A 1-mm field of an H&E-stained sentinel lymph node from a breast-cancer patient (whole-slide image), shown at about 5×.
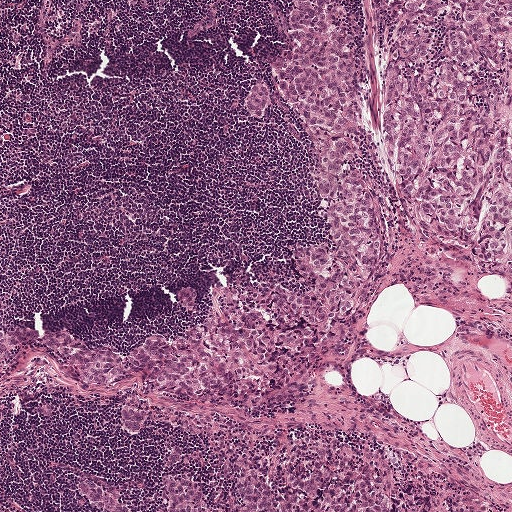
Question: Show where the tumour is in this image.
Answer: Two metastatic tumour regions, each outlined as a closed clockwise path in crop pixels (x, y), largest first: region 1: (275, 0), (511, 0), (511, 296), (412, 258), (287, 391), (246, 394), (190, 424), (148, 410), (136, 434), (123, 409), (146, 409), (81, 394), (38, 368), (0, 375), (0, 340), (71, 330), (151, 341), (175, 321), (184, 283), (288, 261), (290, 174), (243, 121), (278, 52); region 2: (211, 432), (273, 432), (413, 460), (496, 511), (97, 511), (79, 502), (70, 479), (100, 479), (128, 501), (143, 502), (158, 487), (155, 456), (165, 445).
The annotated tumour makes up about 45% of the crop.